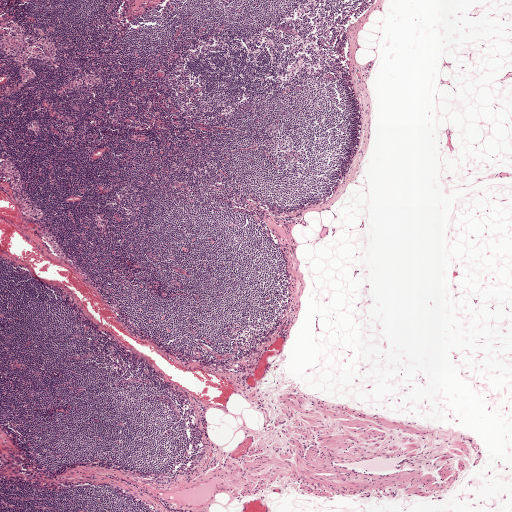
A 2.0-mm field of an H&E-stained sentinel lymph node from a breast-cancer patient (whole-slide image), shown at about 2.5×.
Two metastatic tumour regions, each outlined as a closed clockwise path in crop pixels (x, y), largest first: region 1: (204, 450), (205, 454), (204, 457), (199, 464), (187, 473), (183, 474), (180, 474), (180, 472), (185, 470), (191, 465); region 2: (169, 477), (171, 478), (171, 482), (170, 484), (159, 484), (156, 483), (155, 481), (158, 478).
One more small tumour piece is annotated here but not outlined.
Under 5% of the image area is annotated as tumour.